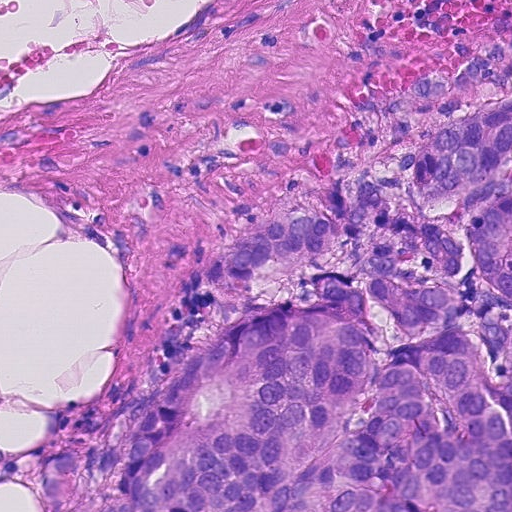
This is a crop of a whole-slide image: an H&E-stained breast-cancer sentinel lymph node section at roughly 20× magnification (the crop spans about 0.23 mm).
Metastatic tumour outline, simplified to 12 points and listed clockwise in crop pixels (x, y): (511, 90), (511, 511), (0, 511), (0, 438), (34, 444), (50, 414), (114, 399), (167, 332), (203, 308), (216, 265), (246, 231), (324, 196).
Tumour covers about 50% of the frame.